Question: 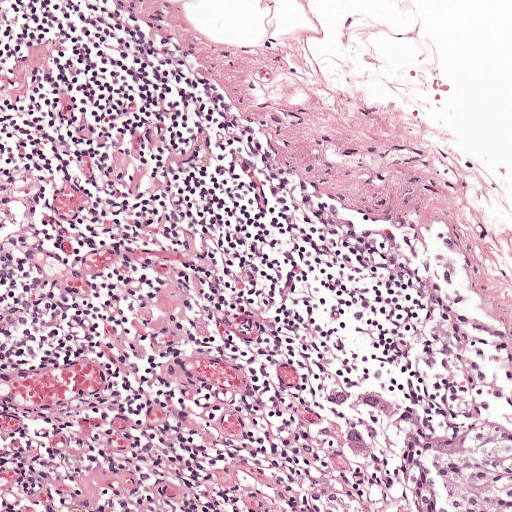
Which magnification is this H&E lymph node field most likely shown at?

Choices:
 (A) about 40×
 (B) about 5×
 (C) about 20×
 (D) about 10×
 (E) about 2.5×

Answer: (D) about 10×
H&E-stained section of a sentinel lymph node (breast cancer), from a whole-slide image, viewed at about 10×: the field is about 0.5 mm across.
Boundaries of two metastatic tumour regions, simplified and listed clockwise, largest first: region 1: (478, 420), (511, 428), (511, 511), (421, 511), (410, 470), (430, 448), (459, 441); region 2: (374, 389), (421, 421), (410, 426), (378, 411), (365, 422), (364, 460), (344, 440), (354, 393).
About 5% of this field is tumour.